Question: 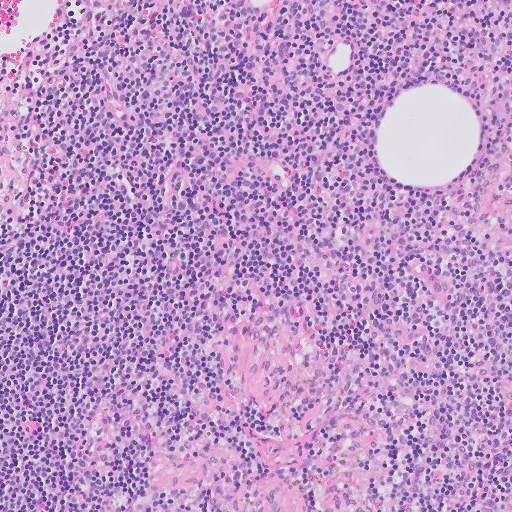
At roughly what magnification is this field shown?

Choices:
 (A) about 10×
 (B) about 2.5×
 (C) about 40×
 (D) about 5×
 (E) about 20×

Answer: (A) about 10×
A 0.51-mm field of an H&E-stained sentinel lymph node from a breast-cancer patient (whole-slide image), shown at about 10×.
Question: 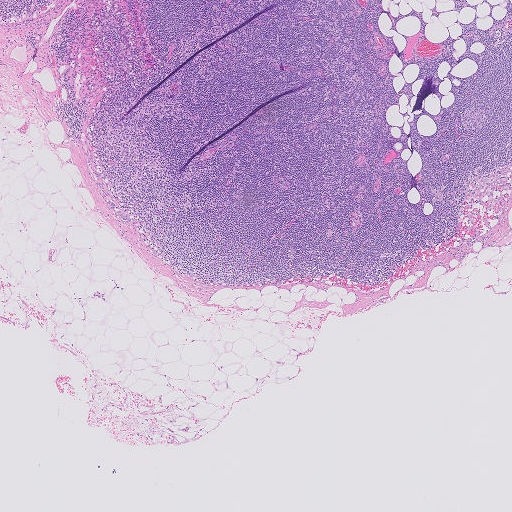
At roughly what magnification is this field shown?

Choices:
 (A) about 5×
 (B) about 10×
 (C) about 20×
 (D) about 2.5×
 (E) about 40×

Answer: (D) about 2.5×
Lymph node section stained with H&E, from a whole-slide image of a breast-cancer sentinel node. Magnification about 2.5×, about 2.0 mm across the frame.
One metastatic tumour region; its boundary, reduced to 10 corners and listed clockwise: (116, 210), (120, 210), (122, 211), (130, 219), (130, 220), (130, 222), (127, 223), (122, 220), (116, 213), (115, 212).
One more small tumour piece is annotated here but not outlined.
Under 5% of this field is tumour.
Question: 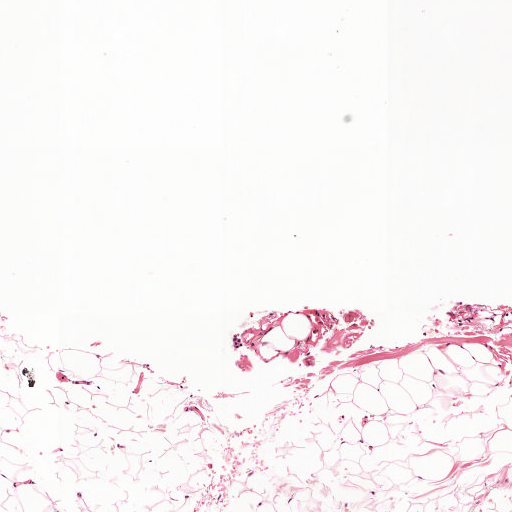
At roughly what magnification is this field shown?

Choices:
 (A) about 20×
 (B) about 5×
 (C) about 10×
 (D) about 2.5×
 (E) about 40×

Answer: (B) about 5×
Lymph node section stained with H&E, from a whole-slide image of a breast-cancer sentinel node. Magnification about 5×, about 1 mm across the frame.
Tumour region outline (a closed clockwise path, crop pixels): (235, 334), (240, 336), (244, 346), (240, 352), (236, 352), (231, 347), (232, 336).
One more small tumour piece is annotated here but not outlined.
The annotated tumour makes up under 5% of the crop.
Question: 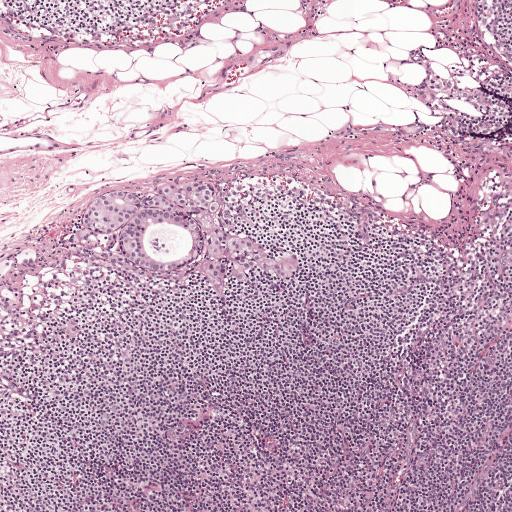
At roughly what magnification is this field shown?

Choices:
 (A) about 5×
 (B) about 10×
 (C) about 2.5×
 (D) about 20×
 (E) about 40×

Answer: (A) about 5×
This is a crop of a whole-slide image: an H&E-stained breast-cancer sentinel lymph node section at roughly 5× magnification (the crop spans about 1 mm).
Metastatic tumour outline, simplified to 22 points and listed clockwise in crop pixels (x, y): (183, 179), (208, 184), (227, 202), (231, 222), (274, 249), (299, 251), (298, 276), (292, 284), (277, 283), (250, 272), (247, 283), (234, 283), (228, 265), (223, 304), (200, 274), (141, 271), (119, 253), (117, 233), (96, 235), (81, 224), (78, 204), (90, 197).
About 5% of this field is tumour.